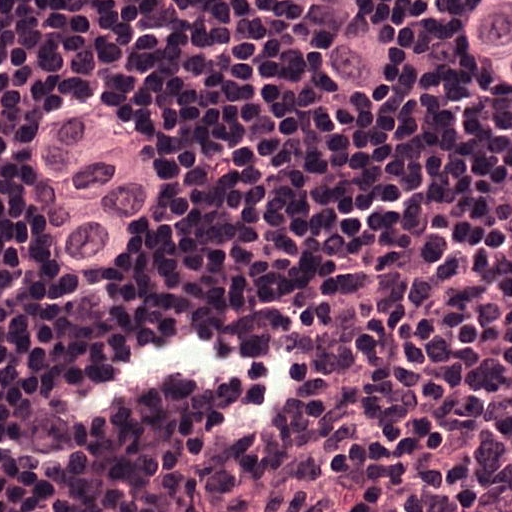
H&E-stained section of a sentinel lymph node (breast cancer), from a whole-slide image, viewed at about 40×: the field is about 0.12 mm across.
Boundaries of two metastatic tumour regions, simplified and listed clockwise, largest first: region 1: (34, 92), (140, 95), (143, 124), (161, 149), (161, 174), (146, 217), (146, 245), (112, 269), (71, 269), (59, 261), (24, 255), (21, 170), (6, 164), (6, 130), (15, 108); region 2: (511, 0), (511, 97), (478, 97), (446, 83), (368, 86), (312, 70), (293, 61), (274, 39), (259, 1).
About 15% of the image area is annotated as tumour.